This is a crop of a whole-slide image: an H&E-stained breast-cancer sentinel lymph node section at roughly 10× magnification (the crop spans about 0.5 mm).
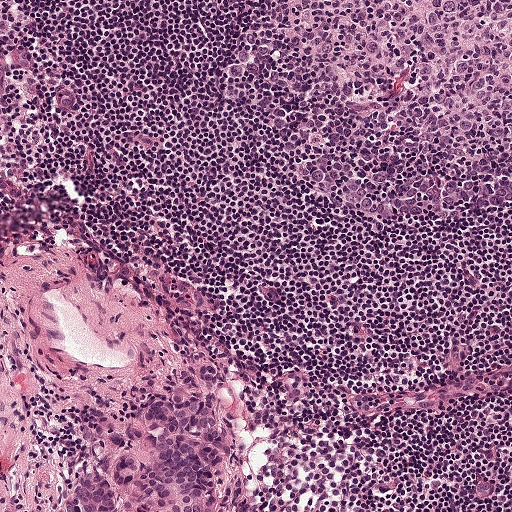
Tumour region outline (a closed clockwise path, crop pixels): (200, 380), (239, 382), (236, 511), (54, 511), (58, 480), (96, 462), (123, 432), (142, 425), (151, 407), (170, 390).
The annotated tumour makes up about 5% of the crop.